Image:
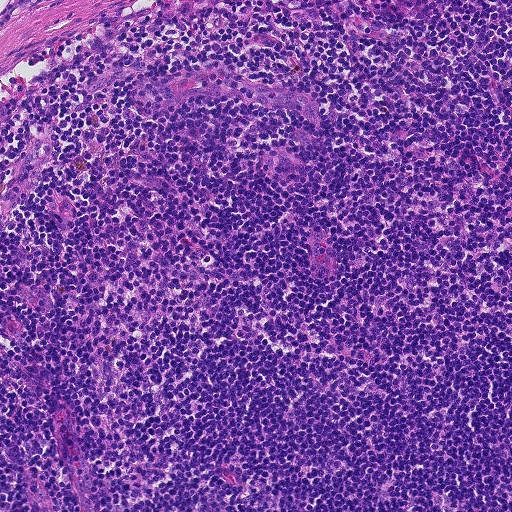
H&E-stained section of a sentinel lymph node (breast cancer), from a whole-slide image, viewed at about 10×: the field is about 0.46 mm across.
Question:
Does this lymph node field contain metastatic tumour?
Answer:
No. No metastatic tumour is outlined in this field.